Image:
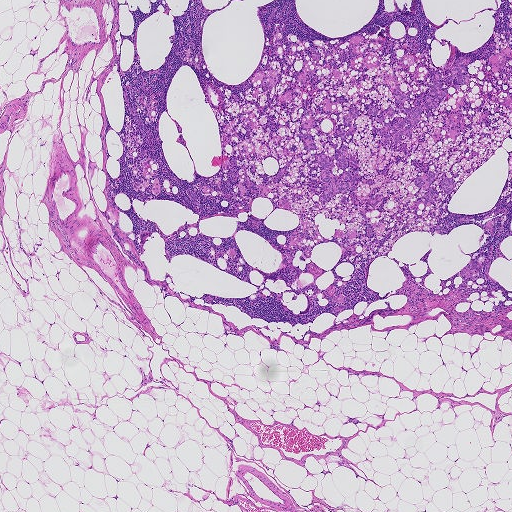
A 1.9-mm field of an H&E-stained sentinel lymph node from a breast-cancer patient (whole-slide image), shown at about 2.5×.
Question:
Is there metastatic carcinoma in this field?
Answer:
Yes.
Outlines of four tumour regions, largest first (closed clockwise paths, crop pixels): region 1: (428, 171), (434, 172), (435, 179), (430, 184), (431, 187), (435, 192), (435, 195), (431, 204), (426, 205), (424, 203), (426, 191), (423, 187), (418, 187), (413, 183), (416, 178), (422, 176); region 2: (471, 260), (474, 260), (480, 264), (480, 271), (474, 276), (467, 278), (460, 274), (462, 267); region 3: (300, 132), (310, 133), (316, 146), (315, 150), (308, 151), (302, 149), (304, 144), (296, 136); region 4: (447, 177), (450, 177), (454, 182), (452, 191), (447, 194), (444, 193), (442, 190), (441, 188), (441, 183), (442, 180), (444, 178).
One more annotated tumour region covers under 5% of the frame and lies mostly in its top right.
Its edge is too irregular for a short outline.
Tumour covers under 5% of the frame.